Image:
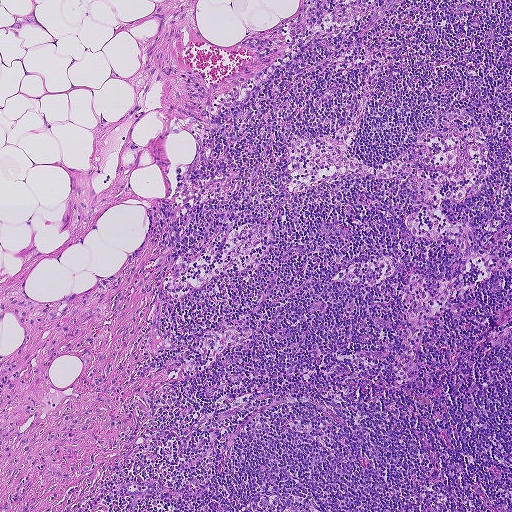
A 0.93-mm field of an H&E-stained sentinel lymph node from a breast-cancer patient (whole-slide image), shown at about 5×.
Question:
Is any metastatic breast cancer visible in this crop?
Answer:
No. No metastatic tumour is outlined in this field.